Question: 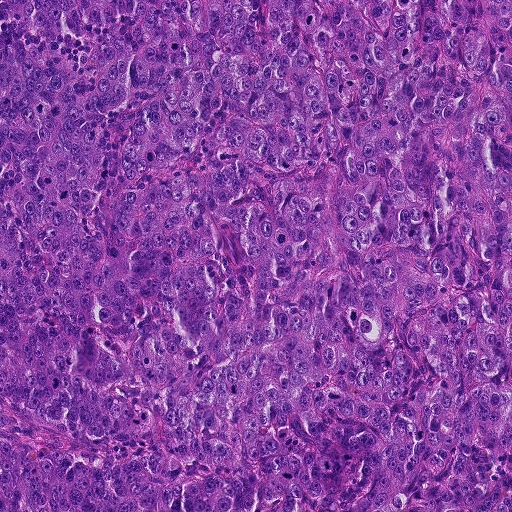
Lymph node section stained with H&E, from a whole-slide image of a breast-cancer sentinel node. Magnification about 10×, about 0.46 mm across the frame.
What fraction of the image area is metastatic tumour?

Choices:
 (A) about 50% or more
 (B) about 10% to 20%
 (C) about 25% to 45%
 (D) none: no tumour is outlined
 (E) about 5% or less

Answer: (A) about 50% or more
Over 95% of the field is tumour.
Metastatic tumour covers the whole field.